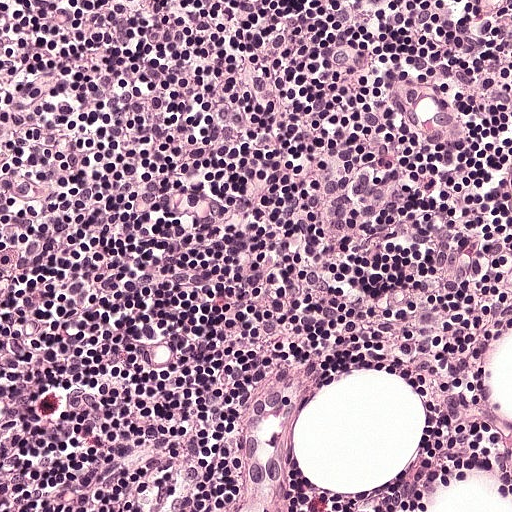
H&E-stained section of a sentinel lymph node (breast cancer), from a whole-slide image, viewed at about 20×: the field is about 0.25 mm across.
Question: Does this lymph node field contain metastatic tumour?
Answer: No. No metastatic tumour is outlined in this field.